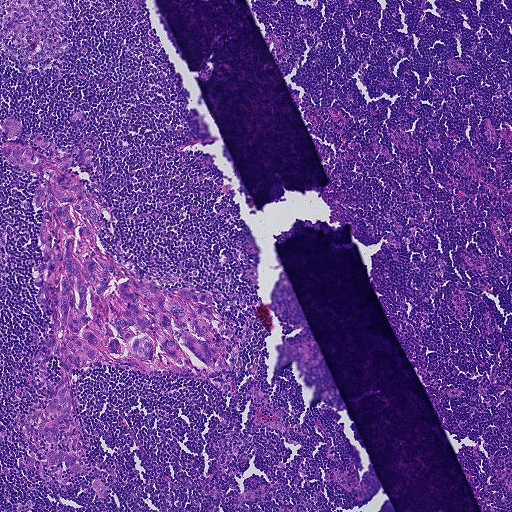
This is a crop of a whole-slide image: an H&E-stained breast-cancer sentinel lymph node section at roughly 5× magnification (the crop spans about 0.93 mm).
Question: Is there metastatic carcinoma in this field?
Answer: Yes.
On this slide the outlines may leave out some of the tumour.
Boundaries of two metastatic tumour regions, simplified and listed clockwise, largest first: region 1: (7, 116), (20, 125), (17, 141), (51, 155), (33, 140), (40, 134), (67, 150), (75, 159), (69, 168), (80, 174), (102, 215), (100, 249), (138, 282), (210, 293), (232, 340), (225, 357), (230, 368), (206, 379), (101, 362), (74, 367), (72, 422), (57, 444), (84, 465), (76, 477), (48, 465), (50, 445), (34, 430), (63, 378), (49, 350), (50, 303), (37, 306), (33, 278), (42, 259), (42, 208), (33, 206), (32, 195), (48, 179), (3, 156), (0, 121); region 2: (98, 478), (104, 483), (105, 490), (103, 496), (97, 493), (92, 487), (93, 480).
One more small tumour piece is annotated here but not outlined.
About 10% of the image area is annotated as tumour.

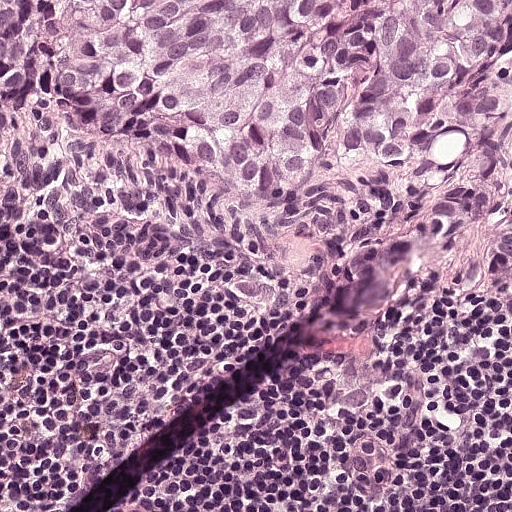
A 0.25-mm field of an H&E-stained sentinel lymph node from a breast-cancer patient (whole-slide image), shown at about 20×.
Question: Is there metastatic carcinoma in this field?
Answer: Yes.
Tumour region outline (a closed clockwise path, crop pixels): (0, 0), (508, 0), (511, 46), (498, 56), (498, 74), (511, 100), (500, 206), (511, 212), (511, 284), (488, 294), (462, 236), (430, 232), (446, 172), (474, 154), (472, 126), (436, 158), (375, 158), (299, 199), (252, 204), (168, 151), (98, 144), (52, 116), (4, 106).
Tumour covers about 35% of the frame.

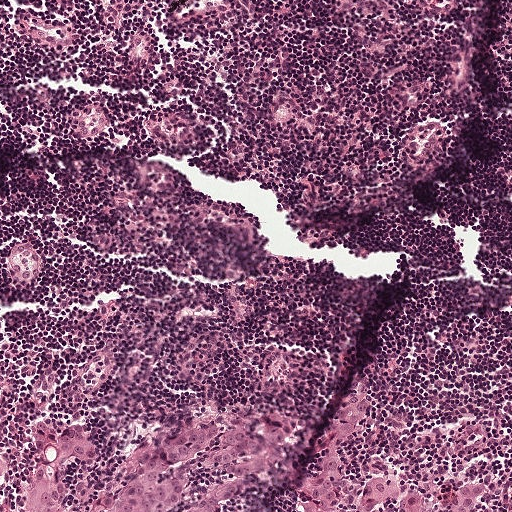
This is a crop of a whole-slide image: an H&E-stained breast-cancer sentinel lymph node section at roughly 10× magnification (the crop spans about 0.5 mm).
Question: Is there metastatic carcinoma in this field?
Answer: Yes.
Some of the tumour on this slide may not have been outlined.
Boundaries of two metastatic tumour regions, simplified and listed clockwise, largest first: region 1: (59, 413), (97, 429), (101, 436), (96, 463), (100, 481), (106, 486), (122, 473), (131, 476), (146, 492), (146, 509), (0, 511), (0, 414); region 2: (359, 375), (372, 377), (375, 390), (375, 446), (382, 454), (402, 466), (406, 482), (435, 484), (470, 472), (492, 478), (492, 490), (472, 511), (314, 511), (310, 486), (314, 467).
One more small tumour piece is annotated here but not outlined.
The annotated tumour makes up about 10% of the crop.

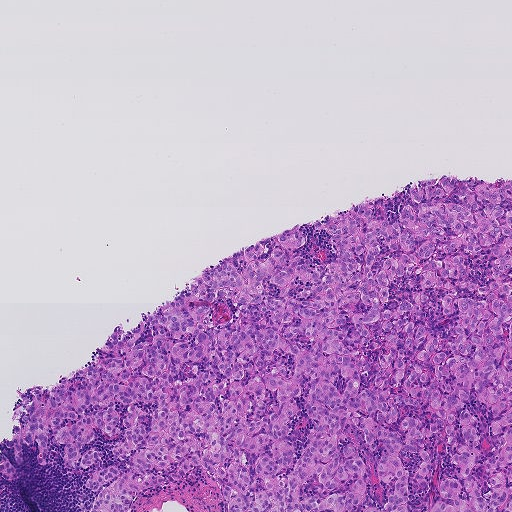
This is a crop of a whole-slide image: an H&E-stained breast-cancer sentinel lymph node section at roughly 5× magnification (the crop spans about 0.93 mm).
Question: Is there metastatic carcinoma in this field?
Answer: Yes.
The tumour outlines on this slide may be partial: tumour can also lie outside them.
The outlined metastatic tumour's edge, as a closed clockwise path of 22 points: (502, 178), (511, 511), (227, 511), (198, 466), (89, 511), (88, 475), (130, 464), (94, 429), (93, 465), (62, 463), (53, 427), (45, 463), (34, 442), (0, 473), (34, 387), (119, 324), (146, 344), (243, 246), (300, 229), (288, 256), (322, 274), (312, 220).
The annotated tumour makes up about 45% of the crop.